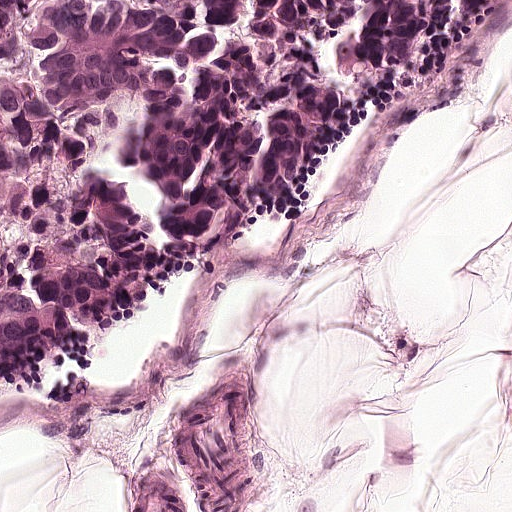
Lymph node section stained with H&E, from a whole-slide image of a breast-cancer sentinel node. Magnification about 20×, about 0.25 mm across the frame.
One metastatic tumour region; its boundary, reduced to 8 corners and listed clockwise: (0, 0), (511, 0), (511, 52), (459, 66), (384, 138), (314, 168), (129, 330), (2, 402).
About 45% of this field is tumour.